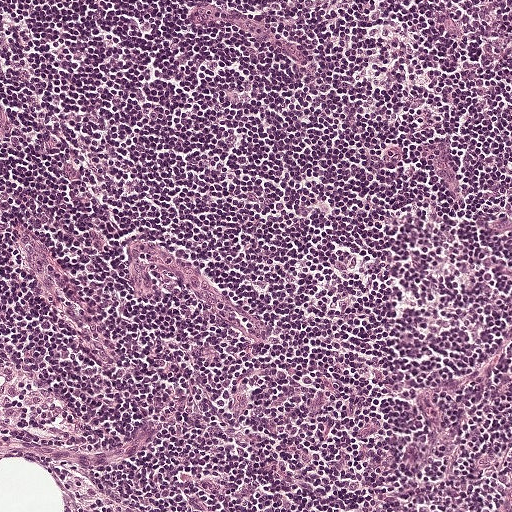
This is a crop of a whole-slide image: an H&E-stained breast-cancer sentinel lymph node section at roughly 10× magnification (the crop spans about 0.5 mm).
Question: Does this lymph node field contain metastatic tumour?
Answer: No. No metastatic tumour is outlined in this field.